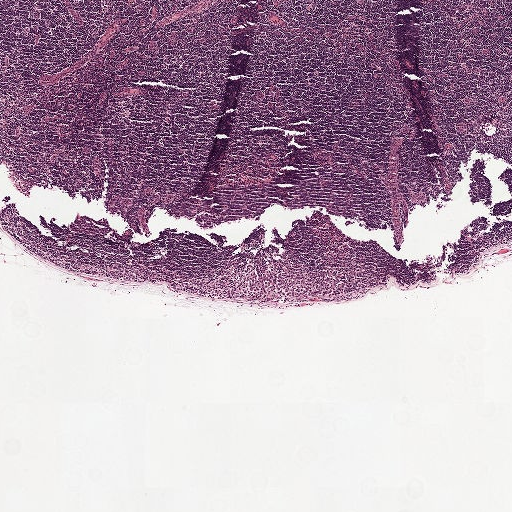
This is a crop of a whole-slide image: an H&E-stained breast-cancer sentinel lymph node section at roughly 2.5× magnification (the crop spans about 2.0 mm).
The outlined metastatic tumour's edge, as a closed clockwise path of 12 points: (256, 261), (270, 269), (293, 265), (313, 272), (327, 293), (326, 299), (311, 304), (228, 301), (199, 294), (188, 285), (188, 278), (231, 263).
Tumour covers under 5% of the frame.